Image:
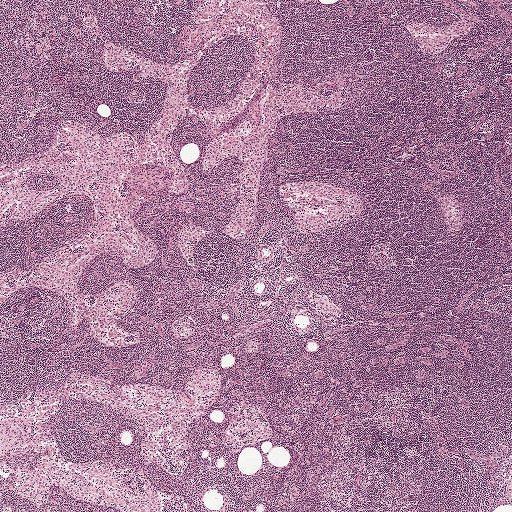
Lymph node section stained with H&E, from a whole-slide image of a breast-cancer sentinel node. Magnification about 2.5×, about 2.0 mm across the frame.
Question:
Is there metastatic carcinoma in this field?
Answer:
No: no metastatic tumour is outlined anywhere in this field.